Question: 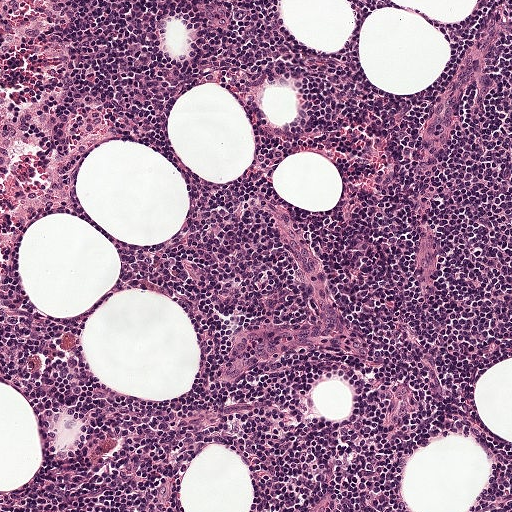
Which magnification is this H&E lymph node field most likely shown at?

Choices:
 (A) about 20×
 (B) about 10×
 (C) about 5×
 (D) about 40×
 (E) about 2.5×

Answer: (B) about 10×
Lymph node section stained with H&E, from a whole-slide image of a breast-cancer sentinel node. Magnification about 10×, about 0.5 mm across the frame.